Image:
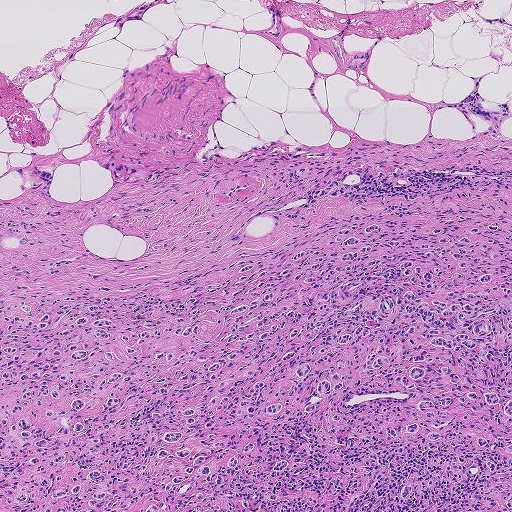
H&E-stained section of a sentinel lymph node (breast cancer), from a whole-slide image, viewed at about 5×: the field is about 0.93 mm across.
Question:
Which parts of this field are metastatic tumour? Answer with the outline of each region, in pixels.
Answer:
Tumour region outline (a closed clockwise path, crop pixels): (366, 214), (511, 214), (511, 511), (0, 511), (0, 290), (66, 295), (181, 275).
Tumour covers about 50% of the frame.